Question: 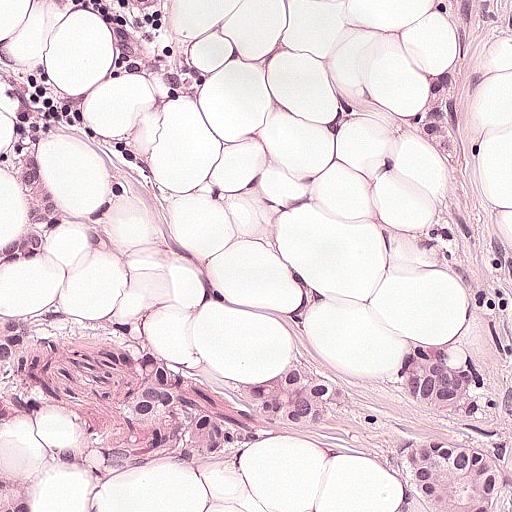
H&E-stained section of a sentinel lymph node (breast cancer), from a whole-slide image, viewed at about 20×: the field is about 0.25 mm across.
About how much of this crop is taken up by metastatic carcinoma?

Choices:
 (A) about 50% or more
 (B) about 10% to 20%
 (C) about 5% or less
 (D) none: no tumour is outlined
 (E) about 25% to 45%

Answer: (A) about 50% or more
About 55% of the field is tumour.
Boundaries of two metastatic tumour regions, simplified and listed clockwise, largest first: region 1: (438, 0), (511, 0), (511, 51), (490, 61), (511, 511), (0, 511), (0, 328), (120, 325), (190, 386), (300, 373), (322, 339), (359, 380), (395, 370), (409, 346), (454, 341), (461, 294), (418, 259), (443, 155), (402, 132), (402, 86), (442, 58); region 2: (0, 0), (155, 0), (171, 28), (199, 48), (199, 110), (172, 148), (132, 178), (110, 254), (92, 248), (99, 178), (91, 156), (84, 146), (52, 134), (42, 136), (38, 158), (58, 208), (56, 238), (20, 275), (2, 270), (6, 247), (29, 220), (25, 180), (6, 168).